This is a crop of a whole-slide image: an H&E-stained breast-cancer sentinel lymph node section at roughly 2.5× magnification (the crop spans about 1.9 mm).
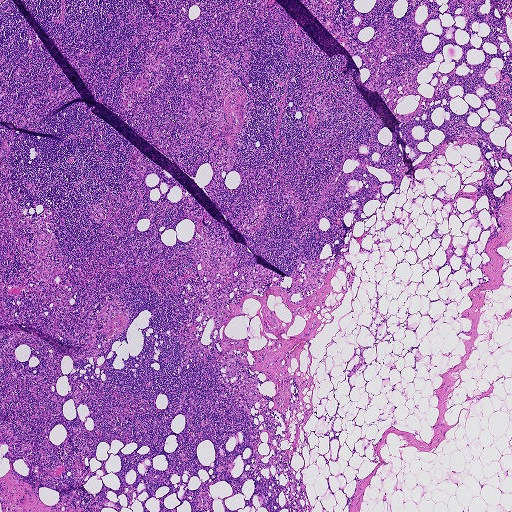
Question: Is any metastatic breast cancer visible in this crop?
Answer: No: no metastatic tumour is outlined anywhere in this field.